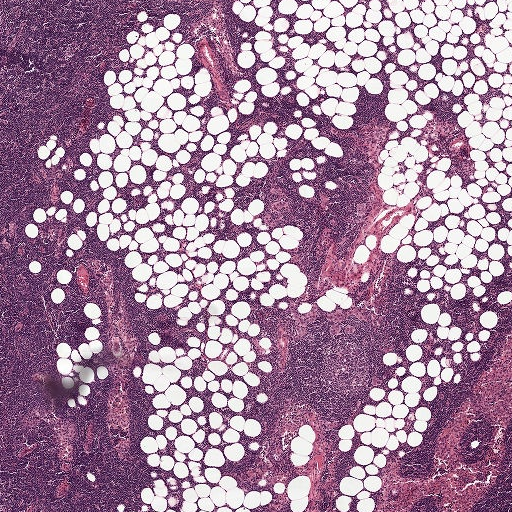
Lymph node section stained with H&E, from a whole-slide image of a breast-cancer sentinel node. Magnification about 2.5×, about 2.0 mm across the frame.
Boundaries of four metastatic tumour regions, simplified and listed clockwise, largest first: region 1: (364, 306), (382, 316), (382, 325), (380, 326), (349, 318), (346, 322), (354, 327), (353, 334), (346, 334), (342, 332), (339, 334), (332, 334), (329, 332), (330, 320), (324, 316), (324, 313), (330, 310), (344, 312), (355, 307); region 2: (312, 303), (318, 306), (317, 317), (307, 330), (301, 342), (290, 341), (290, 338), (296, 334), (296, 330), (290, 312), (290, 306), (299, 312), (303, 312); region 3: (276, 184), (282, 190), (287, 202), (287, 205), (283, 211), (284, 217), (277, 225), (269, 225), (265, 223), (263, 219), (255, 220), (254, 218), (255, 215), (264, 216), (272, 212), (273, 203), (279, 201), (278, 197), (268, 193), (269, 186); region 4: (360, 203), (363, 203), (365, 204), (366, 207), (366, 212), (363, 219), (360, 221), (358, 221), (357, 221), (356, 220), (355, 217), (357, 214), (358, 206), (359, 204).
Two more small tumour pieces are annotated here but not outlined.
The annotated tumour makes up under 5% of the crop.